Question: 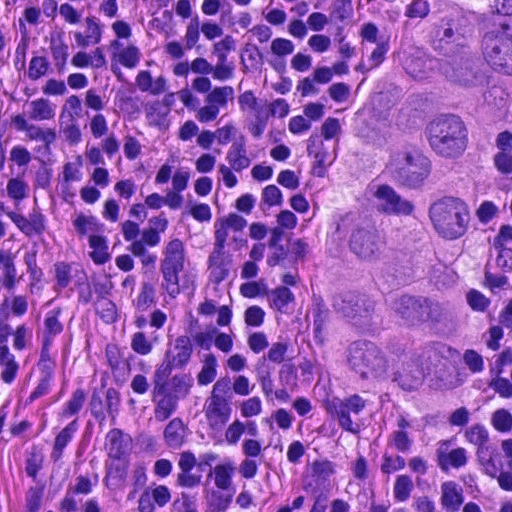
About what magnification does this crop show?

Choices:
 (A) about 20×
 (B) about 5×
 (C) about 10×
 (D) about 2.5×
 (E) about 40×

Answer: (E) about 40×
This is a crop of a whole-slide image: an H&E-stained breast-cancer sentinel lymph node section at roughly 40× magnification (the crop spans about 0.12 mm).
Tumour region outline (a closed clockwise path, crop pixels): (416, 0), (511, 0), (511, 161), (486, 207), (481, 410), (374, 414), (320, 338), (300, 239), (327, 140), (374, 41).
Tumour covers about 25% of the frame.